Question: 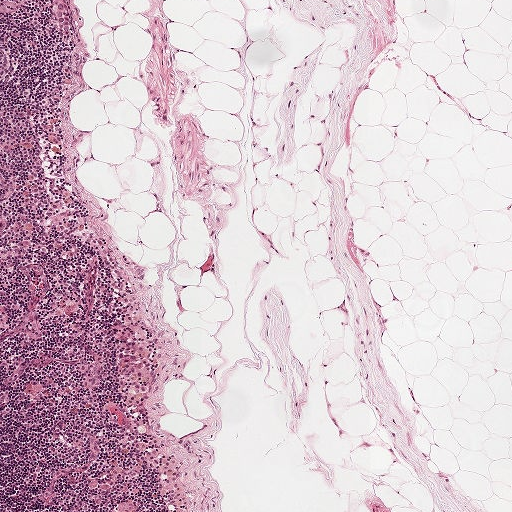
This is a crop of a whole-slide image: an H&E-stained breast-cancer sentinel lymph node section at roughly 5× magnification (the crop spans about 1 mm).
What fraction of the image area is metastatic tumour?

Choices:
 (A) about 50% or more
 (B) about 10% to 20%
 (C) about 5% or less
 (D) none: no tumour is outlined
 (E) about 25% to 45%

Answer: (C) about 5% or less
Under 5% of the field is tumour.
One metastatic tumour region; its boundary, reduced to 10 corners and listed clockwise: (120, 349), (132, 349), (142, 353), (152, 371), (152, 383), (145, 394), (126, 391), (118, 382), (122, 372), (119, 360).